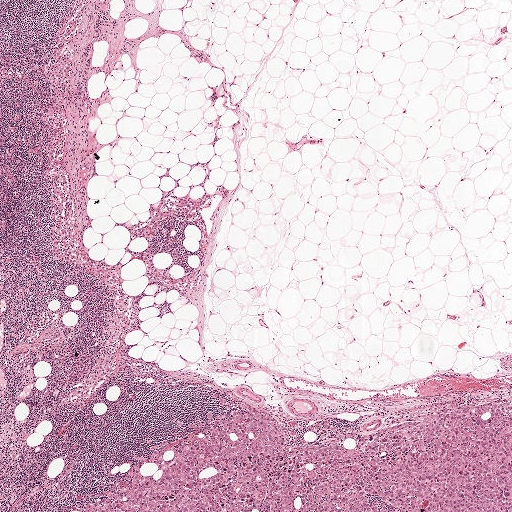
A 2.0-mm field of an H&E-stained sentinel lymph node from a breast-cancer patient (whole-slide image), shown at about 2.5×.
Metastatic tumour outline, simplified to 9 points and listed clockwise in crop pixels (x, y): (511, 390), (511, 511), (45, 511), (109, 488), (140, 448), (226, 401), (270, 409), (297, 445), (309, 446).
The annotated tumour makes up about 15% of the crop.